Question: 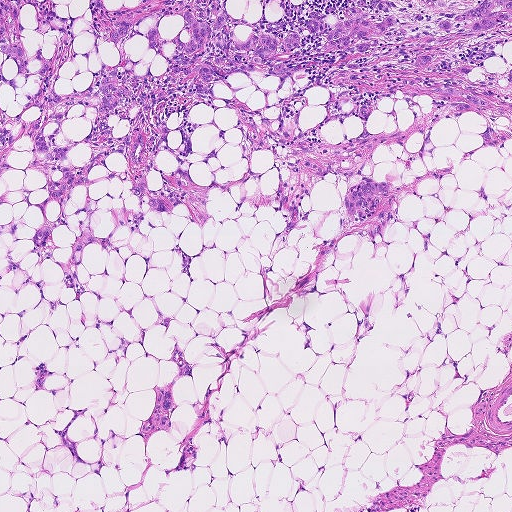
This is a crop of a whole-slide image: an H&E-stained breast-cancer sentinel lymph node section at roughly 5× magnification (the crop spans about 0.93 mm).
Estimate the proportion of this field that is metastatic tumour.

Choices:
 (A) about 25% to 45%
 (B) about 10% to 20%
 (C) none: no tumour is outlined
 (D) about 5% or less
 (E) about 50% or more

Answer: (A) about 25% to 45%
Boundaries of three metastatic tumour regions, simplified and listed clockwise, largest first: region 1: (0, 0), (511, 0), (511, 138), (465, 159), (509, 123), (471, 112), (433, 124), (432, 157), (381, 144), (368, 177), (449, 173), (400, 222), (339, 231), (346, 178), (328, 175), (286, 236), (271, 152), (243, 159), (225, 101), (270, 119), (304, 88), (298, 124), (336, 144), (432, 97), (330, 122), (304, 71), (231, 74), (149, 163), (70, 148), (111, 243), (74, 263), (83, 186), (38, 250), (60, 212), (27, 135), (40, 82), (0, 89); region 2: (0, 109), (14, 118), (23, 112), (22, 118), (26, 123), (26, 129), (25, 135), (12, 147), (5, 164), (15, 170), (0, 174); region 3: (14, 221), (19, 228), (16, 235), (0, 235), (0, 225).
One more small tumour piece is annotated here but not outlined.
About 30% of the field is tumour.